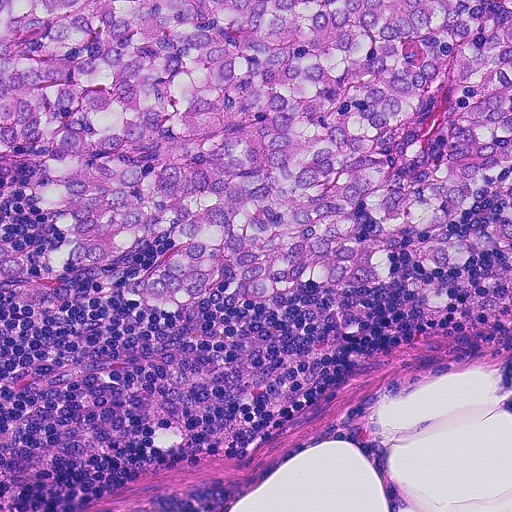
This is a crop of a whole-slide image: an H&E-stained breast-cancer sentinel lymph node section at roughly 20× magnification (the crop spans about 0.23 mm).
The outlined metastatic tumour's edge, as a closed clockwise path of 18 points: (0, 0), (511, 0), (511, 255), (450, 276), (396, 262), (380, 283), (353, 292), (302, 281), (255, 305), (212, 292), (162, 311), (122, 290), (176, 238), (148, 236), (108, 272), (80, 272), (50, 168), (0, 143).
About 50% of the image area is annotated as tumour.